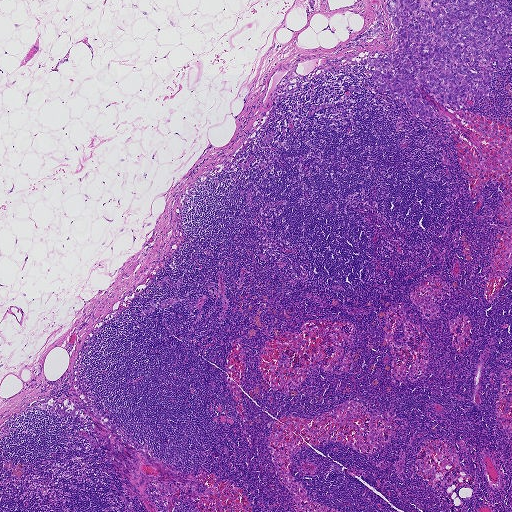
Lymph node section stained with H&E, from a whole-slide image of a breast-cancer sentinel node. Magnification about 2.5×, about 1.9 mm across the frame.
The outlined metastatic tumour's edge, as a closed clockwise path of 22 points: (506, 0), (511, 34), (501, 37), (509, 40), (511, 54), (506, 68), (495, 61), (484, 71), (493, 75), (487, 83), (490, 94), (454, 108), (415, 87), (447, 118), (424, 121), (403, 108), (406, 101), (378, 91), (366, 72), (371, 53), (395, 46), (387, 1).
Tumour covers about 5% of the frame.